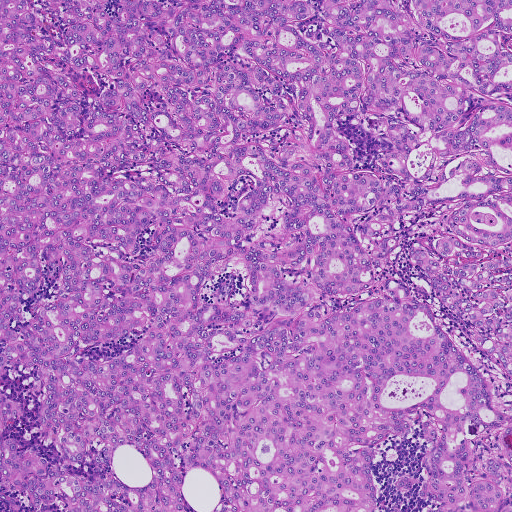
Lymph node section stained with H&E, from a whole-slide image of a breast-cancer sentinel node. Magnification about 5×, about 0.93 mm across the frame.
Metastatic tumour covers the whole field.
Over 95% of the image area is annotated as tumour.